A 0.25-mm field of an H&E-stained sentinel lymph node from a breast-cancer patient (whole-slide image), shown at about 20×.
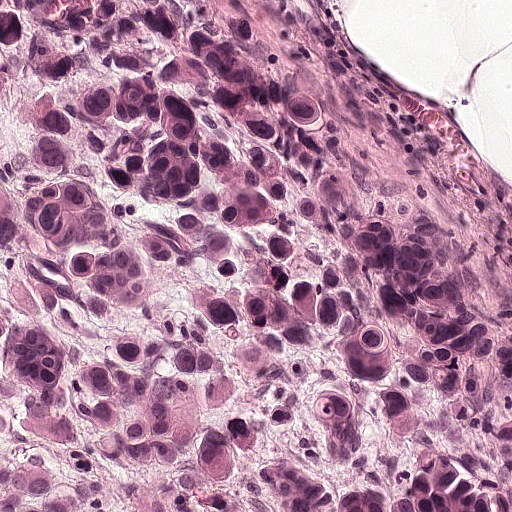
One metastatic tumour region; its boundary, reduced to 9 corners and listed clockwise: (0, 0), (239, 0), (272, 46), (380, 118), (423, 189), (472, 228), (506, 296), (511, 511), (0, 511).
Tumour covers about 85% of the frame.